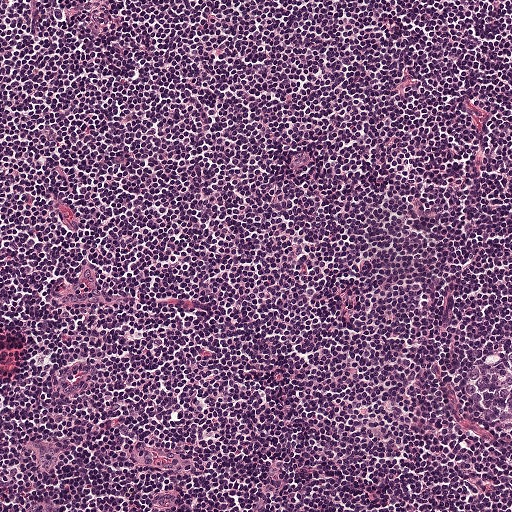
A 0.5-mm field of an H&E-stained sentinel lymph node from a breast-cancer patient (whole-slide image), shown at about 10×.